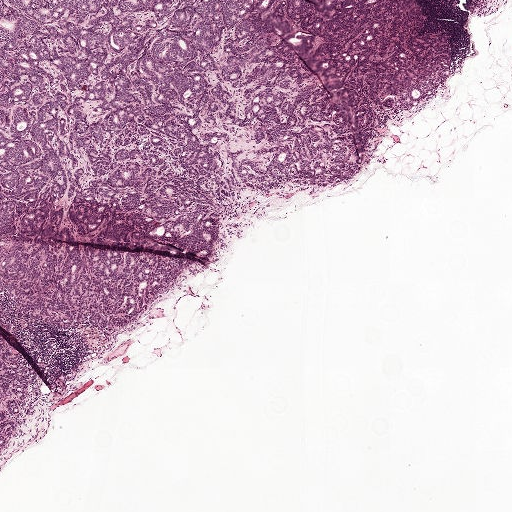
This is a crop of a whole-slide image: an H&E-stained breast-cancer sentinel lymph node section at roughly 2.5× magnification (the crop spans about 2.0 mm).
Outlines of three tumour regions, largest first (closed clockwise paths, crop pixels): region 1: (0, 0), (244, 0), (318, 80), (349, 138), (354, 174), (229, 193), (207, 253), (45, 198), (38, 225), (3, 233), (188, 263), (117, 329), (83, 325), (94, 355), (56, 381), (0, 325); region 2: (306, 0), (310, 7), (329, 18), (340, 16), (345, 0), (389, 0), (388, 5), (395, 12), (431, 19), (432, 10), (444, 26), (451, 61), (434, 56), (398, 68), (376, 86), (376, 96), (394, 96), (448, 68), (451, 72), (432, 93), (380, 124), (366, 125), (303, 31), (258, 1); region 3: (0, 336), (18, 355), (29, 363), (40, 380), (32, 394), (20, 421), (0, 451).
About 35% of this field is tumour.